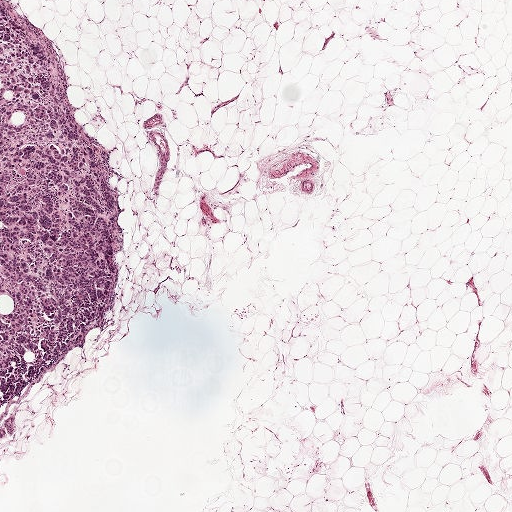
Lymph node section stained with H&E, from a whole-slide image of a breast-cancer sentinel node. Magnification about 2.5×, about 2.0 mm across the frame.
Tumour region outline (a closed clockwise path, crop pixels): (0, 0), (44, 44), (74, 122), (97, 153), (118, 205), (119, 252), (116, 303), (104, 327), (0, 408), (0, 313), (10, 315), (15, 304), (0, 296).
About 10% of the image area is annotated as tumour.